Question: 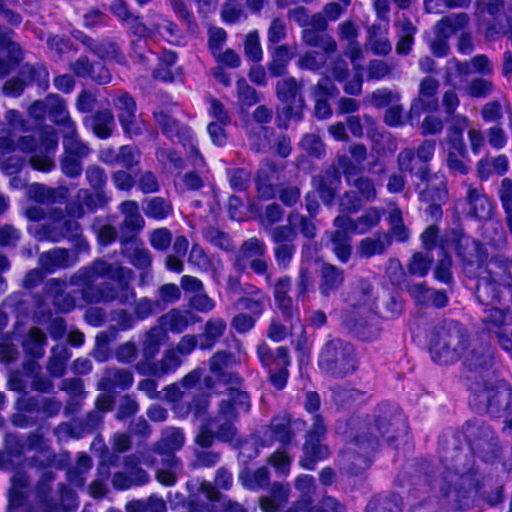
Lymph node section stained with H&E, from a whole-slide image of a breast-cancer sentinel node. Magnification about 40×, about 0.12 mm across the frame.
About how much of this crop is taken up by metastatic carcinoma?

Choices:
 (A) about 25% to 45%
 (B) about 5% or less
 (C) about 50% or more
 (D) about 10% to 20%
 (E) none: no tumour is outlined

Answer: (D) about 10% to 20%
About 15% of the field is tumour.
Metastatic tumour outline, simplified to 9 points and listed clockwise in crop pixels (x, y): (362, 264), (472, 309), (511, 380), (511, 489), (479, 511), (351, 511), (332, 471), (310, 355), (329, 283).